Image:
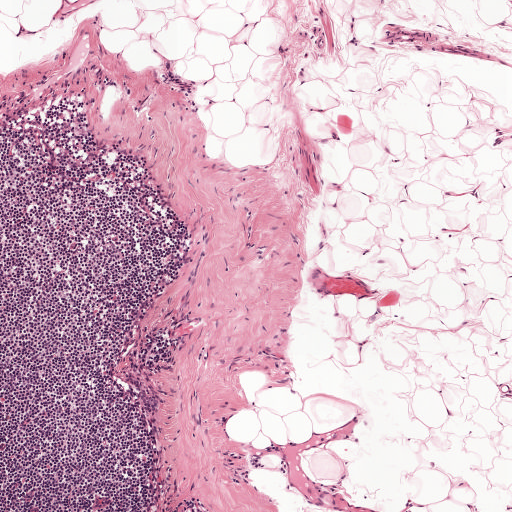
H&E-stained section of a sentinel lymph node (breast cancer), from a whole-slide image, viewed at about 5×: the field is about 1 mm across.
Question:
Outline the metastatic carcinoma in this image, as closed paths of (x, y) pixel coordinates.
Answer:
The outlined metastatic tumour's edge, as a closed clockwise path of 9 points: (126, 374), (131, 374), (150, 390), (158, 399), (160, 411), (154, 413), (143, 409), (133, 386), (124, 378).
Under 5% of this field is tumour.